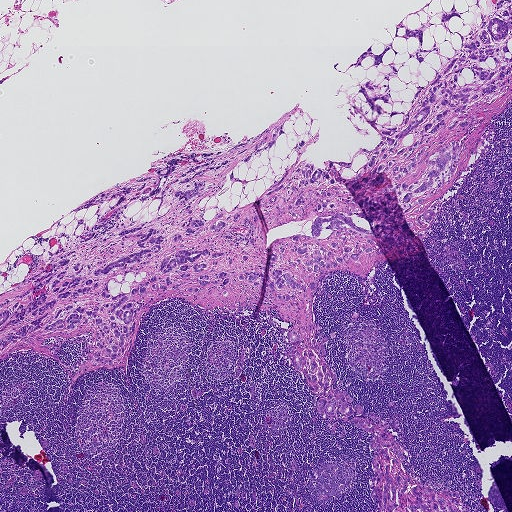
H&E-stained section of a sentinel lymph node (breast cancer), from a whole-slide image, viewed at about 2.5×: the field is about 1.9 mm across.
Question: Describe where the metastatic carcinoma lies in this crop.
Answer: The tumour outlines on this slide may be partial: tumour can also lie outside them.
Tumour region outline (a closed clockwise path, crop pixels): (476, 0), (511, 0), (511, 97), (423, 252), (324, 273), (312, 304), (334, 388), (467, 511), (378, 511), (376, 435), (319, 415), (275, 310), (165, 298), (130, 355), (0, 354), (0, 299), (96, 219), (70, 210), (269, 125), (204, 220), (297, 141), (349, 162), (380, 142), (351, 104), (370, 119), (355, 95), (391, 69), (333, 64), (391, 42), (405, 62), (375, 104), (406, 111), (439, 68), (399, 25), (430, 16), (443, 64), (442, 10), (469, 10), (464, 36).
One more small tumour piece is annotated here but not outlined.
The annotated tumour makes up about 30% of the crop.